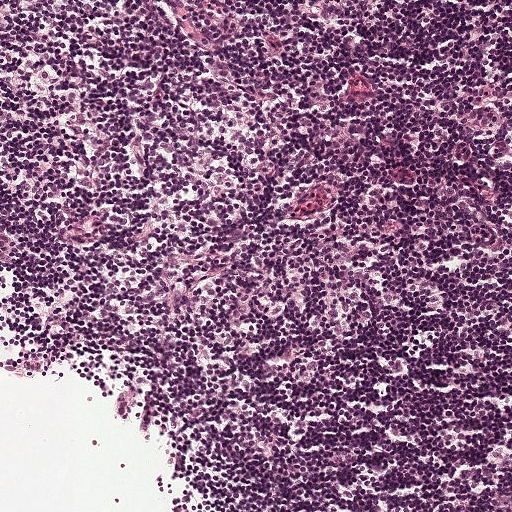
H&E-stained section of a sentinel lymph node (breast cancer), from a whole-slide image, viewed at about 10×: the field is about 0.5 mm across.
Question: Does this lymph node field contain metastatic tumour?
Answer: No: no metastatic tumour is outlined anywhere in this field.